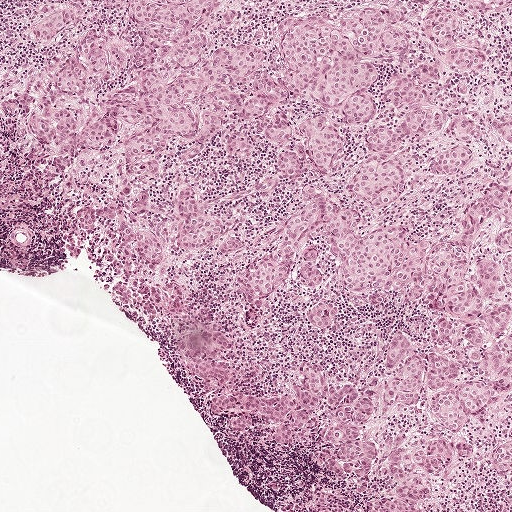
H&E-stained section of a sentinel lymph node (breast cancer), from a whole-slide image, viewed at about 5×: the field is about 1 mm across.
This field holds annotated metastatic tumour.
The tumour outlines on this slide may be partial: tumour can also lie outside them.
Tumour region outline (a closed clockwise path, crop pixels): (511, 0), (511, 472), (381, 511), (210, 414), (182, 325), (232, 342), (236, 391), (285, 393), (431, 317), (347, 304), (321, 332), (288, 283), (247, 300), (298, 198), (258, 149), (174, 166), (247, 236), (230, 259), (81, 232), (0, 123), (0, 62), (45, 62), (65, 2).
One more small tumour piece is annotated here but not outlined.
About 65% of the image area is annotated as tumour.